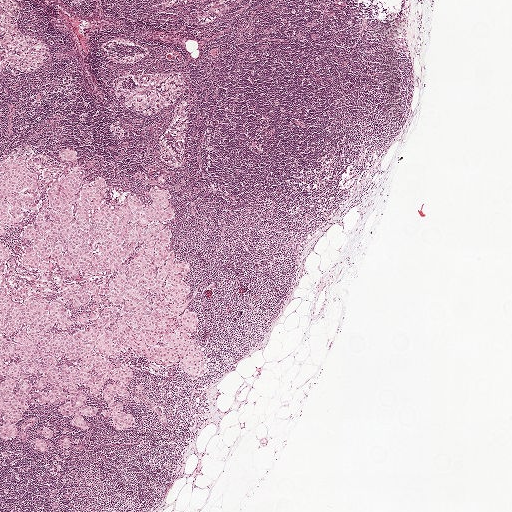
H&E-stained section of a sentinel lymph node (breast cancer), from a whole-slide image, viewed at about 2.5×: the field is about 2.0 mm across.
Outlines of two tumour regions, largest first (closed clockwise paths, crop pixels): region 1: (20, 147), (62, 176), (70, 148), (112, 207), (174, 191), (168, 249), (188, 266), (201, 374), (105, 354), (132, 370), (128, 433), (81, 386), (83, 391), (86, 394), (84, 404), (96, 410), (87, 431), (30, 403), (2, 439), (0, 160); region 2: (32, 437), (35, 437), (43, 440), (45, 443), (45, 449), (44, 450), (39, 451), (30, 445), (30, 441).
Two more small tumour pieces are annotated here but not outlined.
About 15% of the image area is annotated as tumour.